Image:
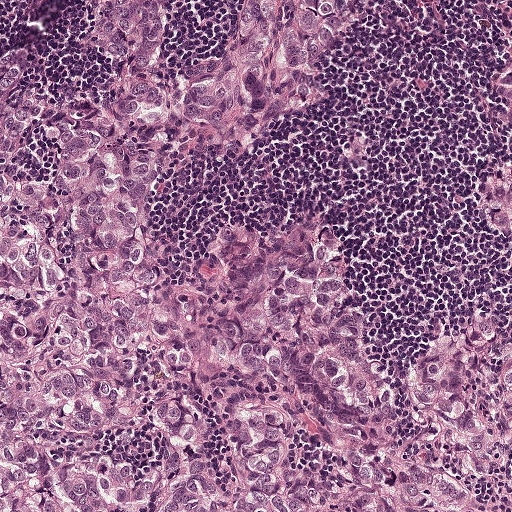
H&E-stained section of a sentinel lymph node (breast cancer), from a whole-slide image, viewed at about 10×: the field is about 0.5 mm across.
Question:
Describe where the metastatic carcinoma lies in this crop.
Answer:
Outlines of two tumour regions, largest first (closed clockwise paths, crop pixels): region 1: (103, 0), (183, 0), (176, 62), (193, 69), (253, 28), (255, 4), (383, 0), (328, 54), (320, 100), (168, 175), (142, 221), (152, 265), (185, 275), (269, 229), (315, 227), (336, 245), (352, 352), (511, 330), (511, 511), (0, 511), (0, 56), (109, 77); region 2: (511, 85), (511, 195), (504, 183), (497, 166), (497, 124), (500, 112), (500, 108).
Tumour covers about 65% of the frame.